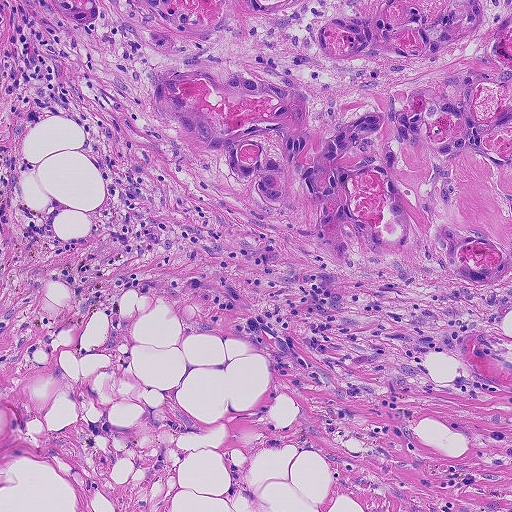
This is a crop of a whole-slide image: an H&E-stained breast-cancer sentinel lymph node section at roughly 10× magnification (the crop spans about 0.46 mm).
Question: Is there metastatic carcinoma in this field?
Answer: Yes.
The outlined metastatic tumour's edge, as a closed clockwise path of 16 points: (511, 0), (511, 266), (498, 284), (474, 284), (404, 264), (354, 267), (309, 248), (301, 213), (255, 212), (161, 135), (154, 88), (179, 66), (133, 46), (100, 4), (82, 28), (50, 4).
About 35% of the image area is annotated as tumour.